Question: 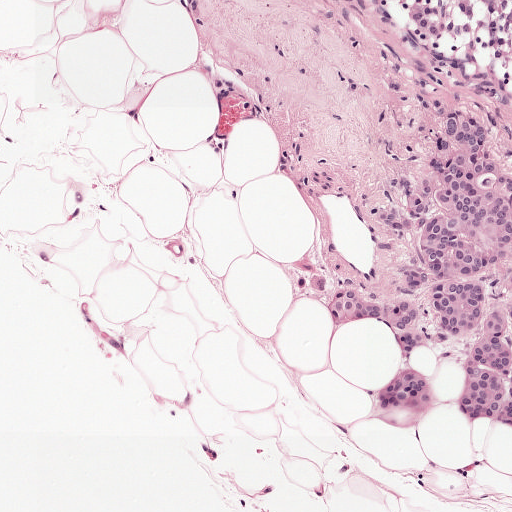
Which magnification is this H&E lymph node field most likely shown at?

Choices:
 (A) about 2.5×
 (B) about 20×
 (C) about 5×
 (D) about 10×
 (E) about 40×

Answer: (D) about 10×
H&E-stained section of a sentinel lymph node (breast cancer), from a whole-slide image, viewed at about 10×: the field is about 0.5 mm across.
Three metastatic tumour regions, each outlined as a closed clockwise path in crop pixels (x, y), largest first: region 1: (452, 108), (480, 122), (493, 158), (511, 172), (511, 247), (466, 281), (484, 288), (484, 308), (458, 335), (440, 328), (431, 311), (428, 292), (445, 282), (416, 290), (420, 336), (412, 366), (433, 401), (428, 412), (388, 411), (376, 396), (405, 357), (396, 336), (402, 330), (376, 320), (335, 330), (310, 277), (394, 298), (400, 281), (425, 264), (421, 237), (375, 211), (398, 204), (392, 187), (404, 176), (440, 206), (434, 184), (449, 158), (436, 141); region 2: (505, 308), (511, 308), (511, 429), (484, 418), (471, 423), (460, 413), (458, 401), (466, 380), (464, 361), (480, 329), (492, 313); region 3: (511, 272), (511, 291), (509, 290), (505, 284), (509, 274).
Tumour covers about 10% of the frame.